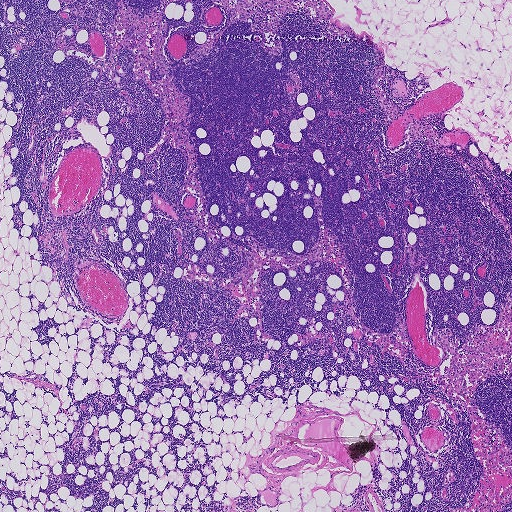
This is a crop of a whole-slide image: an H&E-stained breast-cancer sentinel lymph node section at roughly 2.5× magnification (the crop spans about 1.9 mm).
Question: Does this lymph node field contain metastatic tumour?
Answer: No, this field holds no outlined metastasis.